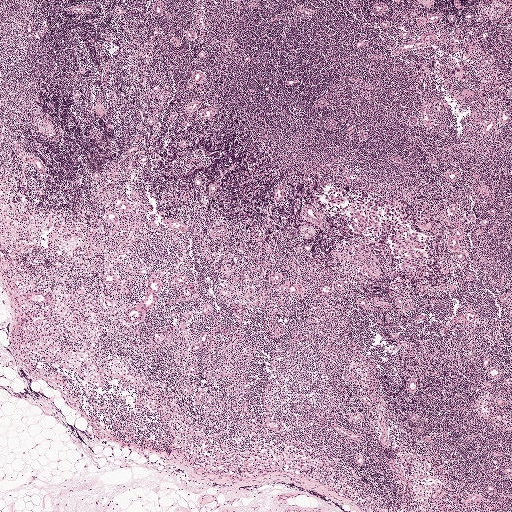
H&E-stained section of a sentinel lymph node (breast cancer), from a whole-slide image, viewed at about 2.5×: the field is about 2.0 mm across.
Boundaries of two metastatic tumour regions, simplified and listed clockwise, largest first: region 1: (330, 188), (349, 189), (357, 195), (390, 201), (405, 209), (411, 216), (408, 225), (435, 243), (437, 257), (435, 262), (430, 264), (427, 255), (419, 264), (405, 262), (395, 252), (391, 238), (385, 241), (372, 233), (362, 236), (352, 230), (349, 216), (332, 211), (325, 201), (323, 196); region 2: (360, 242), (382, 245), (387, 248), (386, 254), (383, 256), (374, 252), (356, 253), (355, 248).
The annotated tumour makes up under 5% of the crop.